Question: 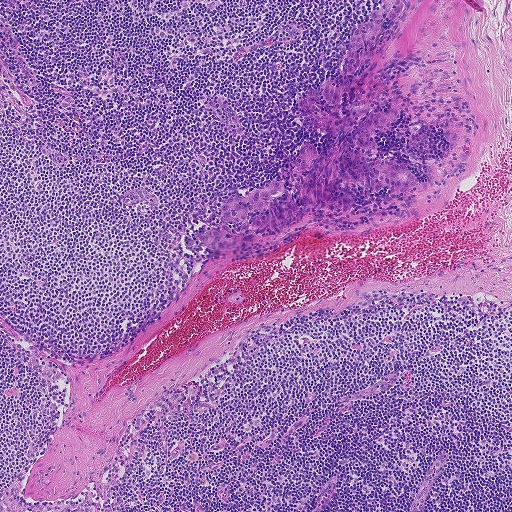
A 0.93-mm field of an H&E-stained sentinel lymph node from a breast-cancer patient (whole-slide image), shown at about 5×.
Roughly what share of this field is metastatic tumour?

Choices:
 (A) about 25% to 45%
 (B) about 5% or less
 (C) about 10% to 20%
 (D) none: no tumour is outlined
 (E) about 50% or more

Answer: (B) about 5% or less
About 5% of the field is tumour.
Outlines of two tumour regions, largest first (closed clockwise paths, crop pixels): region 1: (382, 0), (402, 0), (404, 34), (376, 75), (387, 88), (351, 109), (356, 127), (397, 104), (398, 117), (356, 155), (419, 180), (384, 190), (337, 180), (356, 206), (291, 199), (298, 210), (255, 232), (280, 231), (270, 242), (202, 246), (196, 234), (221, 223), (225, 199), (304, 174), (293, 169), (307, 142), (320, 155), (331, 146), (342, 129), (317, 130), (321, 115), (296, 100), (314, 88), (319, 105), (334, 107), (321, 86), (369, 62), (339, 72), (353, 28); region 2: (447, 128), (458, 134), (459, 137), (459, 140), (458, 143), (456, 144), (450, 143), (447, 141), (446, 138), (444, 132), (444, 129).